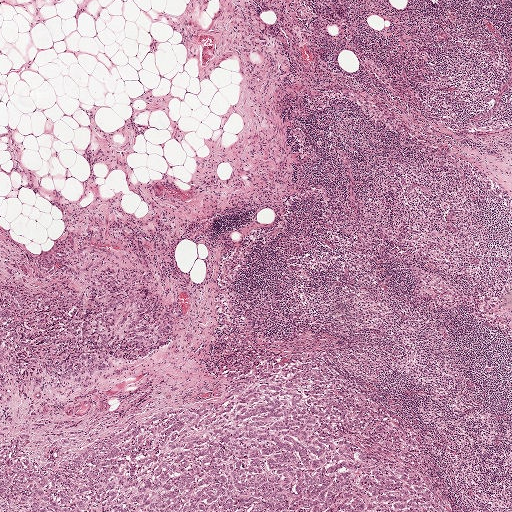
A 2.0-mm field of an H&E-stained sentinel lymph node from a breast-cancer patient (whole-slide image), shown at about 2.5×.
Question: Does this lymph node field contain metastatic tumour?
Answer: Yes.
Boundaries of two metastatic tumour regions, simplified and listed clockwise, largest first: region 1: (320, 358), (388, 397), (458, 509), (0, 511), (0, 451), (45, 471), (283, 359); region 2: (0, 250), (76, 279), (131, 286), (161, 306), (173, 324), (166, 348), (130, 367), (53, 381), (2, 398).
The annotated tumour makes up about 25% of the crop.